Image:
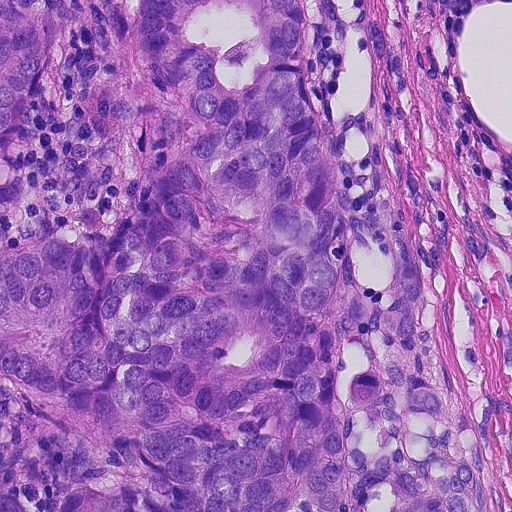
H&E-stained section of a sentinel lymph node (breast cancer), from a whole-slide image, viewed at about 20×: the field is about 0.23 mm across.
Question:
Which parts of this field are metastatic tumour? Answer with the outline of each region, in pixels.
Answer:
Tumour region outline (a closed clockwise path, crop pixels): (0, 0), (300, 0), (330, 155), (412, 244), (428, 280), (426, 359), (479, 464), (472, 511), (0, 511), (34, 414), (0, 371).
About 75% of the image area is annotated as tumour.